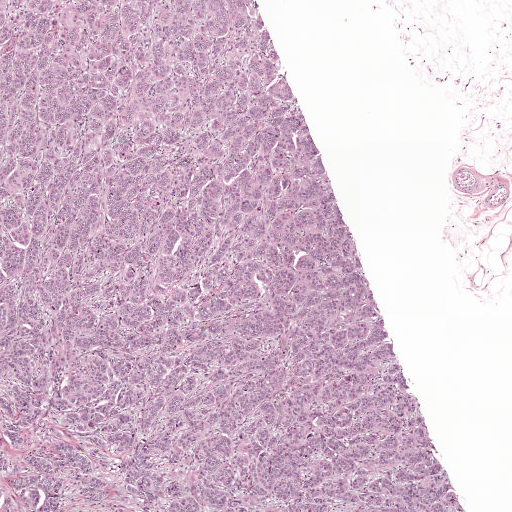
A 2.0-mm field of an H&E-stained sentinel lymph node from a breast-cancer patient (whole-slide image), shown at about 2.5×.
Tumour region outline (a closed clockwise path, crop pixels): (0, 0), (256, 0), (466, 505), (0, 511).
The annotated tumour makes up about 70% of the crop.